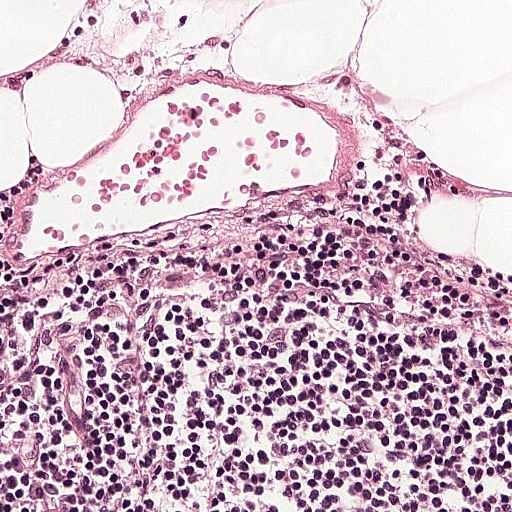
This is a crop of a whole-slide image: an H&E-stained breast-cancer sentinel lymph node section at roughly 20× magnification (the crop spans about 0.25 mm).